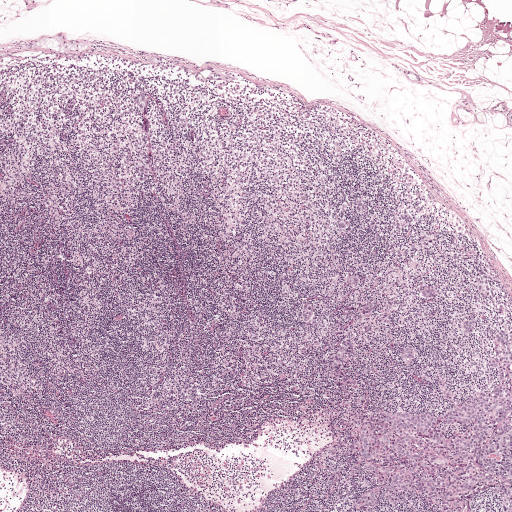
Lymph node section stained with H&E, from a whole-slide image of a breast-cancer sentinel node. Magnification about 2.5×, about 2.0 mm across the frame.
Outlines of the eight largest metastatic tumour regions, each a closed clockwise path in crop pixels (x, y), largest first: region 1: (511, 317), (511, 511), (485, 489), (472, 496), (473, 511), (440, 511), (406, 492), (393, 509), (381, 487), (377, 510), (358, 511), (357, 497), (376, 474), (360, 466), (354, 476), (342, 474), (314, 487), (350, 464), (344, 453), (312, 471), (316, 461), (355, 442), (344, 435), (344, 417), (377, 405), (443, 410), (438, 373), (460, 399), (489, 390), (494, 376), (482, 363), (487, 324); region 2: (352, 340), (354, 345), (352, 358), (346, 361), (342, 373), (337, 376), (330, 367), (332, 354), (340, 344); region 3: (410, 212), (415, 217), (415, 224), (412, 228), (400, 234), (394, 234), (390, 222), (393, 216); region 4: (363, 196), (371, 203), (370, 215), (364, 220), (358, 219), (351, 209), (352, 201), (357, 197); region 5: (481, 273), (490, 276), (493, 283), (492, 296), (486, 298), (480, 298), (476, 294), (475, 282), (477, 276); region 6: (142, 90), (150, 97), (147, 110), (142, 114), (136, 114), (130, 103), (135, 92); region 7: (140, 163), (150, 166), (151, 172), (149, 184), (144, 187), (137, 184), (132, 172), (134, 165); region 8: (350, 217), (354, 227), (352, 233), (348, 237), (342, 239), (336, 238), (333, 232), (334, 227), (337, 221), (342, 218).
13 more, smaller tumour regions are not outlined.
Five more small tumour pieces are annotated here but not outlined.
About 10% of this field is tumour.